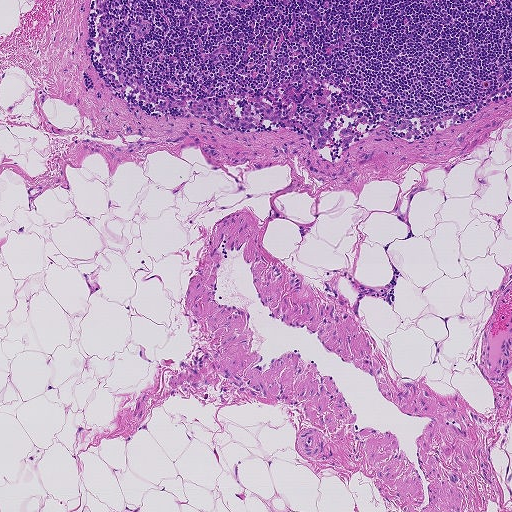
This is a crop of a whole-slide image: an H&E-stained breast-cancer sentinel lymph node section at roughly 5× magnification (the crop spans about 0.93 mm).
Question: Does this lymph node field contain metastatic tumour?
Answer: No: no metastatic tumour is outlined anywhere in this field.